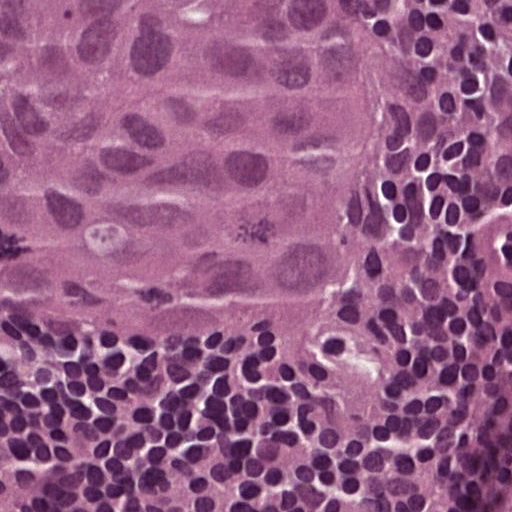
Lymph node section stained with H&E, from a whole-slide image of a breast-cancer sentinel node. Magnification about 40×, about 0.12 mm across the frame.
The outlined metastatic tumour's edge, as a closed clockwise path of 6 points: (0, 0), (399, 0), (404, 168), (300, 297), (143, 356), (0, 317).
About 45% of this field is tumour.